This is a crop of a whole-slide image: an H&E-stained breast-cancer sentinel lymph node section at roughly 2.5× magnification (the crop spans about 1.9 mm).
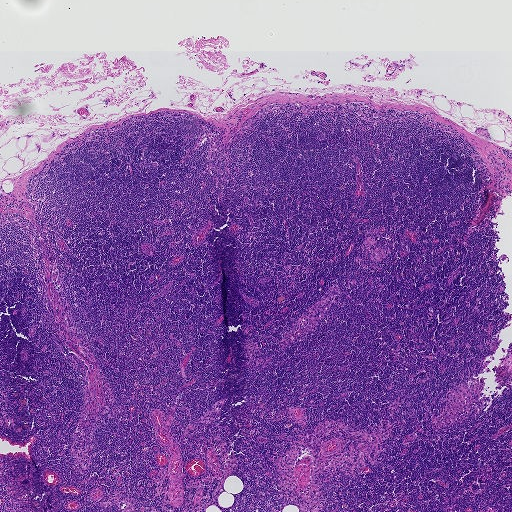
Question: Does this lymph node field contain metastatic tumour?
Answer: No. No metastatic tumour is outlined in this field.